Question: 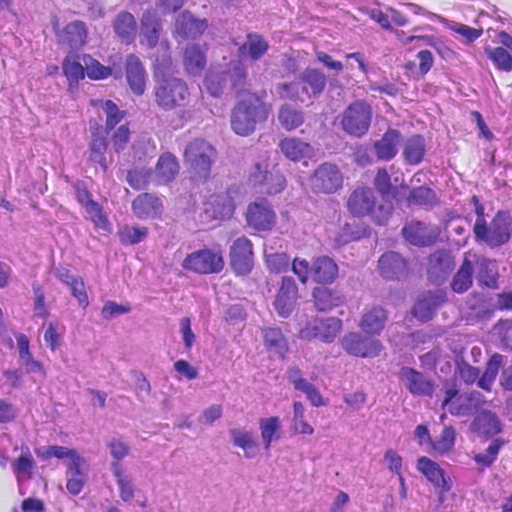
At roughly what magnification is this field shown?

Choices:
 (A) about 40×
 (B) about 20×
 (C) about 2.5×
 (D) about 10×
 (E) about 5×

Answer: (A) about 40×
This is a crop of a whole-slide image: an H&E-stained breast-cancer sentinel lymph node section at roughly 40× magnification (the crop spans about 0.12 mm).
Metastatic tumour outline, simplified to 14 points and listed clockwise in crop pixels (x, y): (41, 0), (234, 0), (258, 30), (308, 42), (439, 127), (444, 183), (511, 243), (511, 451), (475, 454), (426, 435), (393, 394), (126, 223), (94, 183), (62, 24).
About 45% of this field is tumour.